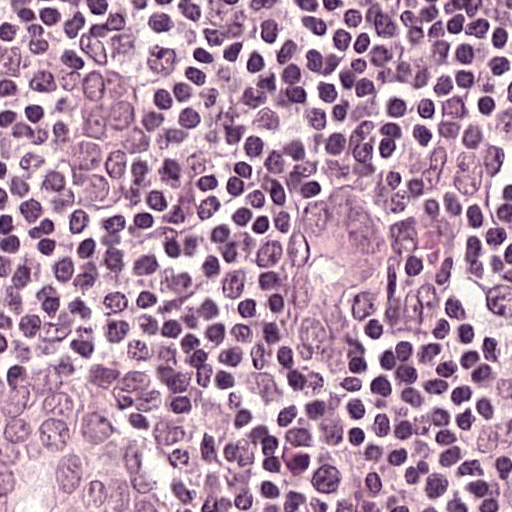
This is a crop of a whole-slide image: an H&E-stained breast-cancer sentinel lymph node section at roughly 40× magnification (the crop spans about 0.12 mm).
Outlines of three tumour regions, largest first (closed clockwise paths, crop pixels): region 1: (40, 338), (80, 338), (147, 371), (203, 452), (221, 508), (0, 511), (0, 358); region 2: (329, 178), (364, 182), (390, 230), (387, 287), (349, 340), (331, 355), (315, 355), (296, 345), (290, 332), (290, 299), (279, 270), (279, 244), (286, 224); region 3: (100, 58), (141, 76), (147, 83), (142, 143), (134, 156), (129, 195), (122, 207), (104, 207), (86, 201), (79, 194), (80, 174), (64, 163), (64, 140), (81, 117), (81, 72).
About 20% of the image area is annotated as tumour.